This is a crop of a whole-slide image: an H&E-stained breast-cancer sentinel lymph node section at roughly 2.5× magnification (the crop spans about 1.9 mm).
Question: 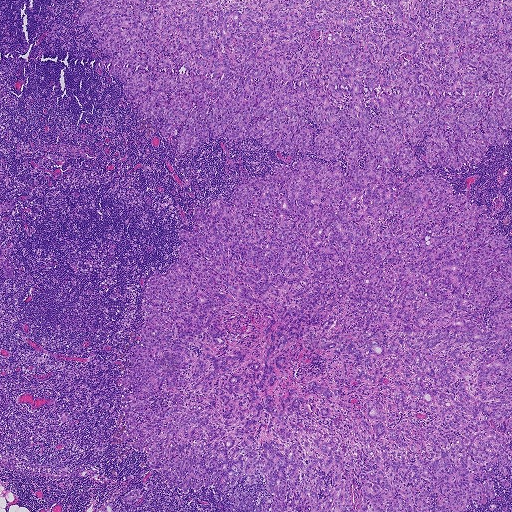
Roughly what share of this field is metastatic tumour?

Choices:
 (A) none: no tumour is outlined
 (B) about 10% to 20%
 (C) about 5% or less
 (D) about 50% or more
 (E) about 25% to 45%

Answer: (D) about 50% or more
Outlines of three tumour regions, largest first (closed clockwise paths, crop pixels): region 1: (511, 0), (507, 146), (415, 177), (509, 236), (507, 489), (490, 478), (466, 511), (220, 511), (229, 486), (180, 494), (121, 443), (149, 275), (179, 228), (201, 234), (196, 207), (303, 155), (222, 136), (176, 155), (180, 127), (166, 142), (95, 72), (110, 55), (79, 2); region 2: (14, 244), (12, 255), (7, 256), (3, 254), (2, 258), (7, 259), (11, 262), (14, 266), (16, 269), (25, 273), (24, 275), (22, 276), (20, 275), (18, 273), (19, 271), (15, 269), (13, 278), (8, 279), (4, 278), (2, 274), (3, 271), (1, 268), (0, 268), (0, 246), (3, 248), (7, 246); region 3: (134, 488), (140, 488), (140, 498), (132, 504), (127, 504), (123, 502), (122, 496).
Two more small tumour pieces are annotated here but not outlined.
About 70% of the field is tumour.